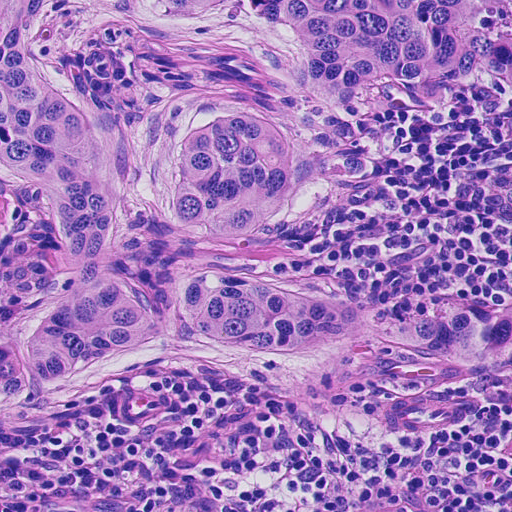
A 0.23-mm field of an H&E-stained sentinel lymph node from a breast-cancer patient (whole-slide image), shown at about 20×.
Outlines of two tumour regions, largest first (closed clockwise paths, crop pixels): region 1: (0, 0), (499, 0), (468, 20), (511, 37), (507, 80), (399, 78), (335, 108), (306, 86), (275, 23), (242, 10), (174, 28), (70, 1), (64, 36), (75, 70), (124, 120), (134, 190), (168, 200), (186, 134), (214, 113), (281, 106), (312, 122), (312, 188), (256, 232), (242, 266), (376, 309), (446, 292), (482, 295), (511, 279), (511, 367), (482, 373), (380, 342), (280, 370), (175, 349), (17, 429), (0, 427); region 2: (189, 489), (216, 508), (216, 511), (144, 511), (158, 500).
Tumour covers about 45% of the frame.